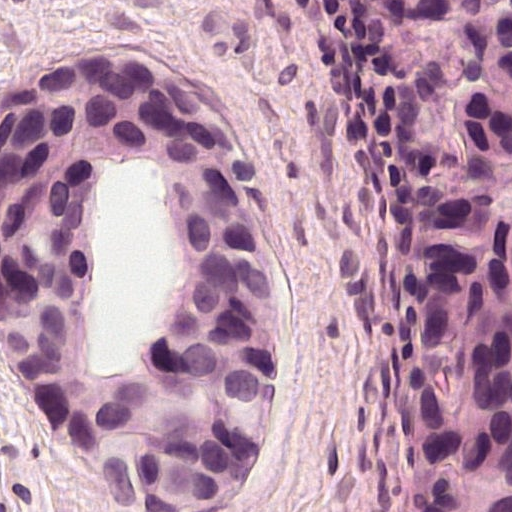
Lymph node section stained with H&E, from a whole-slide image of a breast-cancer sentinel node. Magnification about 40×, about 0.12 mm across the frame.
Outlines of two tumour regions, largest first (closed clockwise paths, crop pixels): region 1: (123, 56), (198, 79), (262, 151), (279, 192), (300, 301), (300, 381), (293, 423), (262, 467), (254, 501), (237, 511), (110, 511), (7, 412), (0, 95), (76, 59); region 2: (511, 0), (511, 511), (398, 511), (401, 459), (434, 362), (423, 189), (404, 131), (320, 3).
Region 1 encloses a non-tumour hole of about 15% of its area.
The annotated tumour makes up about 60% of the crop.